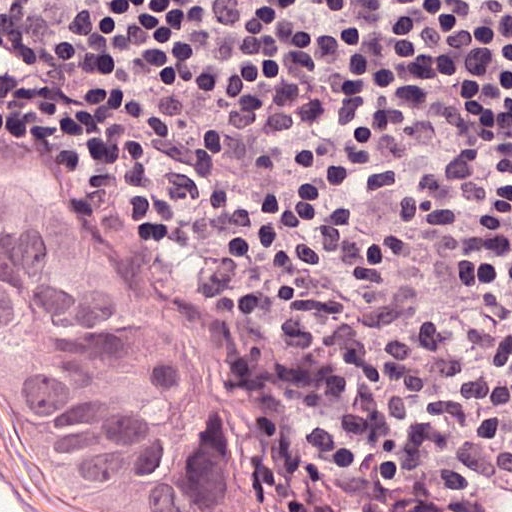
A 0.12-mm field of an H&E-stained sentinel lymph node from a breast-cancer patient (whole-slide image), shown at about 40×.
Question: Which parts of this field are metastatic tumour? Answer with the outline of each region, in pixels.
Answer: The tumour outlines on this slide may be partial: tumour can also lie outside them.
Metastatic tumour outline, simplified to 9 points and listed clockwise in crop pixels (x, y): (10, 135), (78, 157), (166, 263), (235, 373), (246, 473), (228, 511), (89, 511), (3, 451), (0, 141).
The annotated tumour makes up about 25% of the crop.